Question: 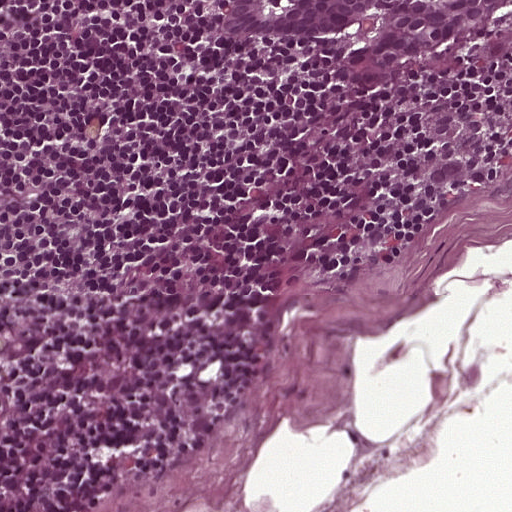
A 0.25-mm field of an H&E-stained sentinel lymph node from a breast-cancer patient (whole-slide image), shown at about 20×.
Roughly what share of this field is metastatic tumour?

Choices:
 (A) none: no tumour is outlined
 (B) about 10% to 20%
 (C) about 50% or more
 (D) about 5% or less
 (E) about 25% to 45%

Answer: (B) about 10% to 20%
About 10% of the field is tumour.
Metastatic tumour outline, simplified to 14 points and listed clockwise in crop pixels (x, y): (511, 0), (511, 58), (468, 82), (484, 126), (480, 170), (460, 192), (426, 185), (434, 150), (415, 82), (360, 105), (302, 69), (270, 63), (198, 67), (196, 4).